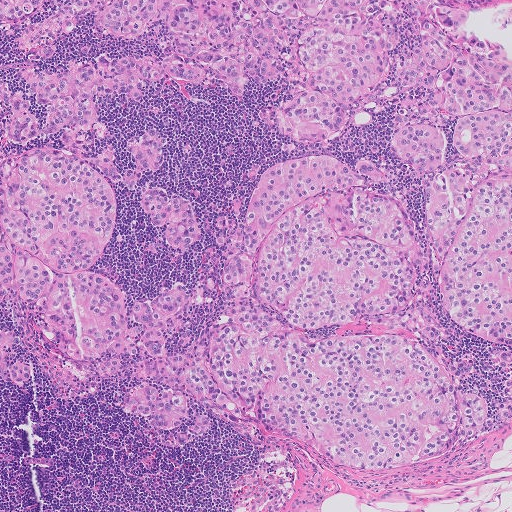
H&E-stained section of a sentinel lymph node (breast cancer), from a whole-slide image, viewed at about 5×: the field is about 1.0 mm across.
Metastatic tumour outline, simplified to 23 points and listed clockwise in crop pixels (x, y): (0, 0), (511, 0), (511, 348), (445, 302), (388, 84), (333, 142), (273, 133), (270, 83), (104, 102), (200, 203), (175, 252), (119, 191), (128, 293), (206, 256), (233, 176), (395, 168), (428, 305), (492, 428), (385, 465), (225, 412), (184, 450), (112, 380), (0, 383).
About 75% of this field is tumour.